H&E-stained section of a sentinel lymph node (breast cancer), from a whole-slide image, viewed at about 20×: the field is about 0.25 mm across.
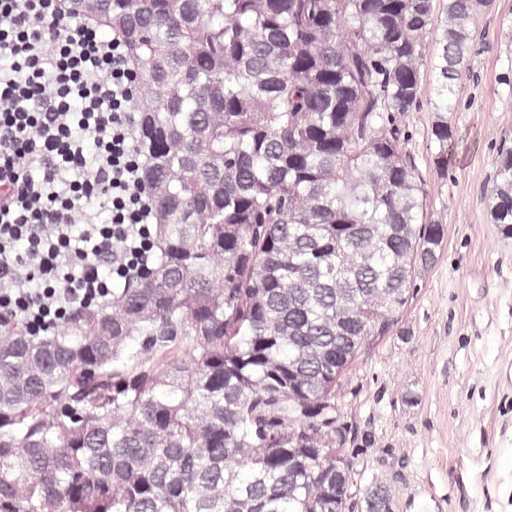
Outlines of two tumour regions, largest first (closed clockwise paths, crop pixels): region 1: (51, 0), (449, 0), (440, 53), (455, 0), (496, 0), (438, 184), (430, 146), (426, 223), (446, 222), (447, 257), (420, 286), (417, 251), (382, 369), (374, 416), (403, 511), (0, 511), (0, 312), (88, 328), (170, 244), (124, 50), (102, 17); region 2: (511, 111), (511, 231), (494, 224), (484, 186), (504, 114).
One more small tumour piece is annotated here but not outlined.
About 70% of this field is tumour.